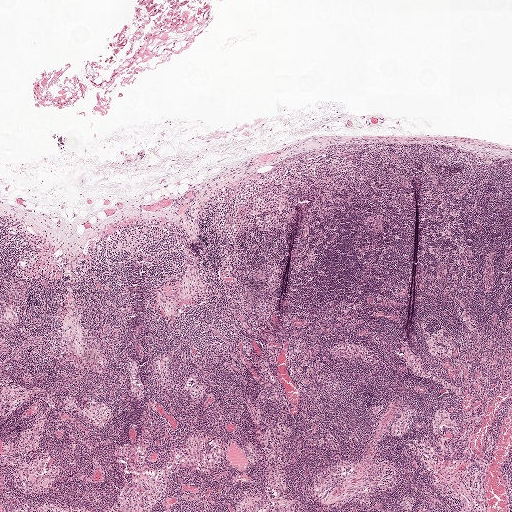
H&E-stained section of a sentinel lymph node (breast cancer), from a whole-slide image, viewed at about 2.5×: the field is about 2.0 mm across.
Question: Is any metastatic breast cancer visible in this crop?
Answer: No. No metastatic tumour is outlined in this field.